Question: 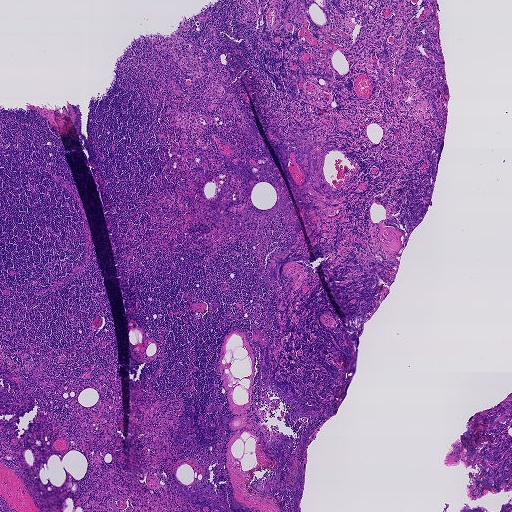
At roughly what magnification is this field shown?

Choices:
 (A) about 10×
 (B) about 40×
 (C) about 5×
 (D) about 20×
 (E) about 2.5×

Answer: (E) about 2.5×
This is a crop of a whole-slide image: an H&E-stained breast-cancer sentinel lymph node section at roughly 2.5× magnification (the crop spans about 1.9 mm).